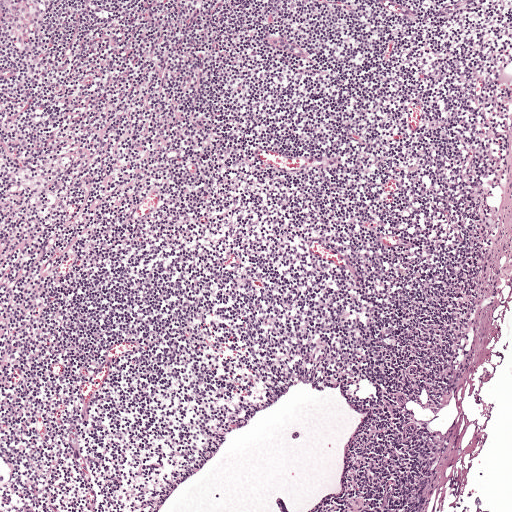
H&E-stained section of a sentinel lymph node (breast cancer), from a whole-slide image, viewed at about 5×: the field is about 1 mm across.